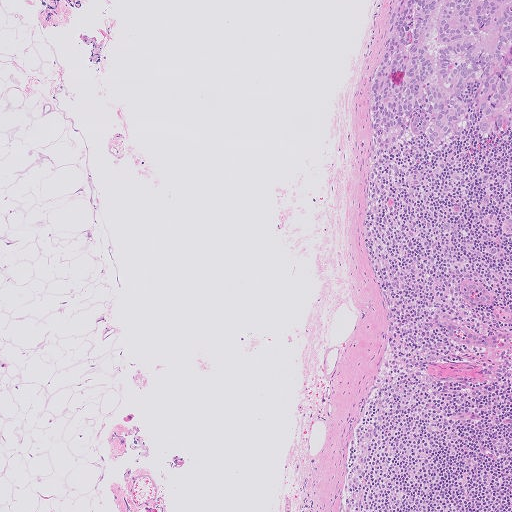
H&E-stained section of a sentinel lymph node (breast cancer), from a whole-slide image, viewed at about 5×: the field is about 1.0 mm across.
Metastatic tumour outline, simplified to 15 points and listed clockwise in crop pixels (x, y): (511, 0), (511, 121), (501, 135), (482, 139), (475, 132), (464, 132), (438, 146), (428, 142), (432, 122), (419, 108), (394, 146), (376, 152), (369, 133), (371, 82), (400, 1).
About 5% of this field is tumour.